Question: 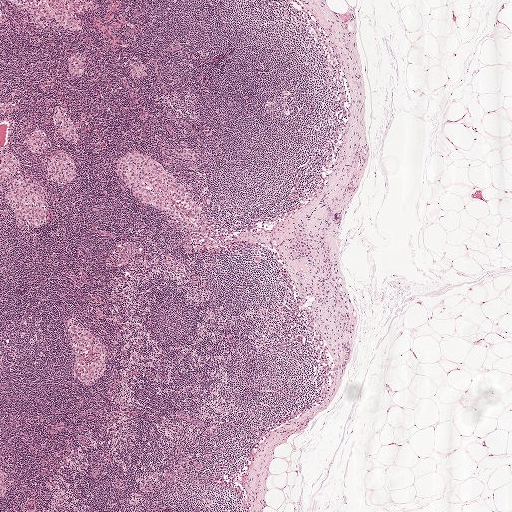
This is a crop of a whole-slide image: an H&E-stained breast-cancer sentinel lymph node section at roughly 2.5× magnification (the crop spans about 2.0 mm).
What fraction of the image area is metastatic tumour?

Choices:
 (A) about 25% to 45%
 (B) about 10% to 20%
 (C) none: no tumour is outlined
 (D) about 5% or less
 (E) about 50% or more

Answer: (D) about 5% or less
Under 5% of the field is tumour.
Metastatic tumour outline, simplified to 23 points and listed clockwise in crop pixels (x, y): (297, 232), (309, 237), (318, 251), (336, 257), (338, 279), (346, 290), (353, 326), (350, 335), (342, 335), (344, 348), (337, 371), (330, 354), (321, 353), (321, 348), (328, 344), (328, 337), (314, 317), (314, 299), (306, 287), (311, 280), (311, 268), (286, 256), (288, 241).